H&E-stained section of a sentinel lymph node (breast cancer), from a whole-slide image, viewed at about 10×: the field is about 0.46 mm across.
Image:
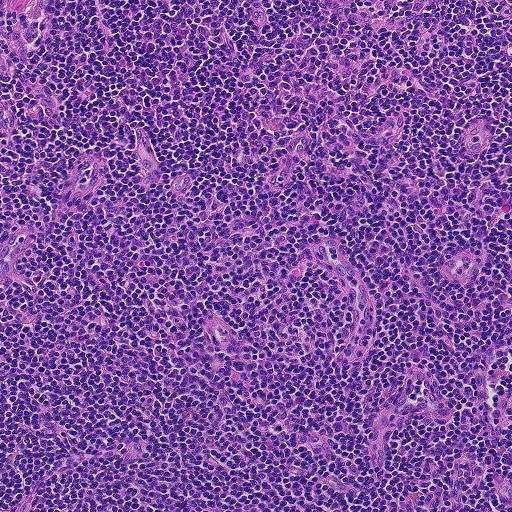
Question:
Is there metastatic carcinoma in this field?
Answer:
No: no metastatic tumour is outlined anywhere in this field.